Image:
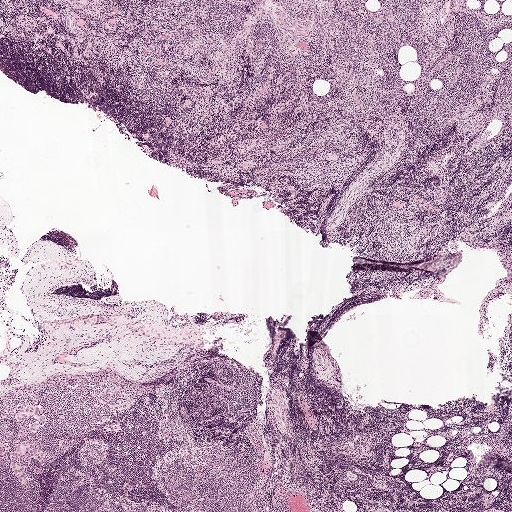
H&E-stained section of a sentinel lymph node (breast cancer), from a whole-slide image, viewed at about 2.5×: the field is about 2.0 mm across.
Question:
Does this lymph node field contain metastatic tumour?
Answer:
Yes.
Six metastatic tumour regions, each outlined as a closed clockwise path in crop pixels (x, y), largest first: region 1: (16, 405), (35, 405), (40, 407), (46, 417), (45, 424), (33, 431), (30, 431), (28, 428), (36, 420), (35, 417), (29, 415), (22, 422), (17, 422), (13, 416); region 2: (36, 441), (37, 448), (42, 450), (43, 453), (43, 458), (37, 460), (26, 455), (21, 457), (15, 456), (14, 452), (16, 448), (23, 442); region 3: (9, 461), (22, 464), (25, 466), (25, 483), (24, 486), (20, 485), (11, 467), (7, 464); region 4: (110, 389), (118, 389), (119, 390), (119, 393), (116, 396), (111, 399), (106, 399), (101, 399), (100, 396), (101, 394); region 5: (115, 420), (117, 420), (118, 423), (119, 428), (118, 429), (114, 430), (109, 430), (105, 429), (104, 426), (106, 424), (111, 424), (114, 423); region 6: (107, 376), (114, 376), (122, 379), (124, 382), (124, 384), (122, 384), (118, 384), (115, 382), (112, 381), (107, 377).
Under 5% of this field is tumour.